A 0.93-mm field of an H&E-stained sentinel lymph node from a breast-cancer patient (whole-slide image), shown at about 5×.
Question: 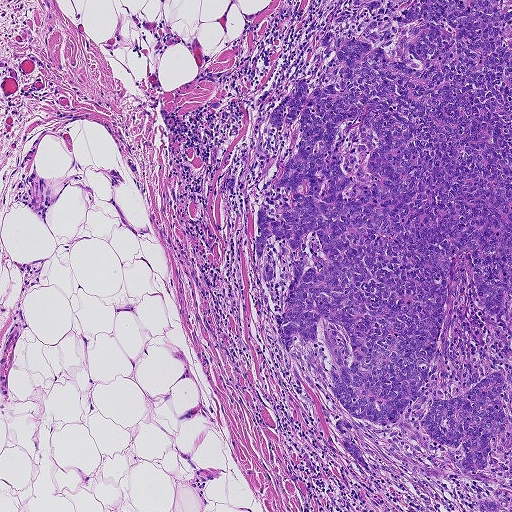
What fraction of the image area is metastatic tumour?

Choices:
 (A) none: no tumour is outlined
 (B) about 5% or less
 (C) about 50% or more
 (D) about 10% to 20%
 (E) about 25% to 45%

Answer: (E) about 25% to 45%
Tumour region outline (a closed clockwise path, crop pixels): (359, 0), (507, 5), (511, 511), (470, 511), (455, 455), (410, 419), (354, 429), (375, 477), (339, 445), (329, 399), (273, 333), (290, 253), (273, 238), (262, 282), (255, 219), (296, 134), (273, 130), (271, 110), (290, 82), (321, 84), (336, 65), (322, 26), (355, 25).
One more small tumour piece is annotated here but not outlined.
About 40% of the field is tumour.